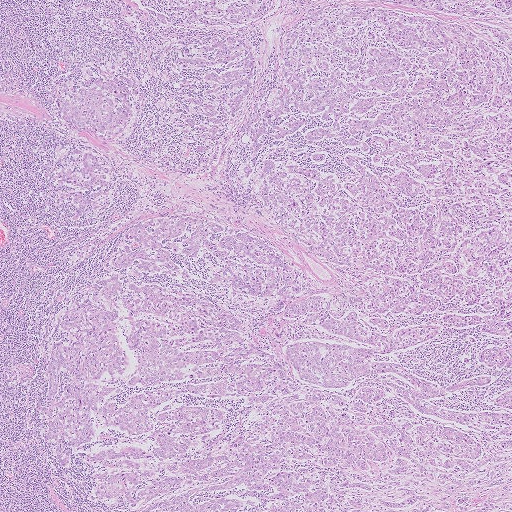
This is a crop of a whole-slide image: an H&E-stained breast-cancer sentinel lymph node section at roughly 2.5× magnification (the crop spans about 2.0 mm).
Boundaries of three metastatic tumour regions, simplified and listed clockwise, largest first: region 1: (511, 0), (511, 511), (141, 511), (91, 497), (82, 452), (65, 468), (55, 463), (32, 407), (56, 318), (109, 276), (132, 225), (176, 216), (253, 231), (304, 286), (354, 292), (220, 172), (194, 165), (165, 94), (173, 48), (194, 34), (149, 16), (162, 2); region 2: (99, 69), (124, 72), (136, 78), (139, 106), (137, 120), (128, 131), (117, 137), (92, 138), (80, 134), (52, 109), (48, 97), (56, 90); region 3: (89, 150), (100, 154), (109, 163), (116, 173), (117, 186), (109, 195), (97, 200), (83, 217), (74, 223), (63, 221), (65, 209), (64, 198), (56, 188), (48, 181), (51, 171), (60, 165), (71, 163).
Tumour covers about 80% of the frame.